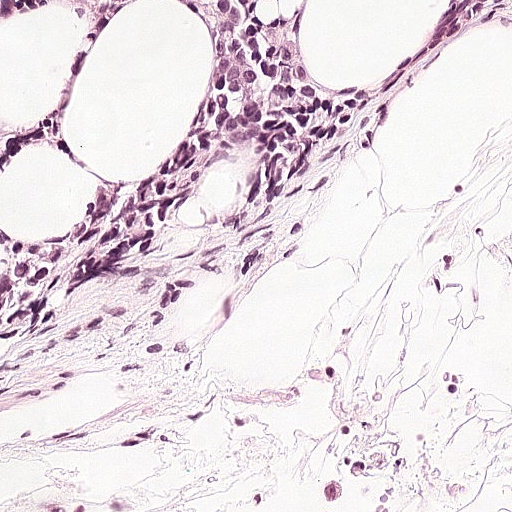
H&E-stained section of a sentinel lymph node (breast cancer), from a whole-slide image, viewed at about 20×: the field is about 0.25 mm across.
Question: Is there metastatic carcinoma in this field?
Answer: Yes.
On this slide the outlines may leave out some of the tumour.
Boundaries of four metastatic tumour regions, simplified and listed clockwise, largest first: region 1: (157, 0), (314, 0), (298, 59), (333, 98), (358, 111), (336, 138), (281, 178), (220, 174), (170, 254), (131, 278), (66, 285), (2, 306), (9, 258), (0, 227), (9, 240), (52, 240), (73, 232), (109, 184), (152, 180), (170, 170), (204, 110), (216, 69), (206, 24), (182, 4); region 2: (0, 0), (141, 0), (128, 14), (104, 30), (78, 70), (77, 79), (76, 60), (79, 24), (75, 19), (61, 14), (52, 14), (26, 18), (0, 34); region 3: (27, 126), (46, 134), (44, 142), (16, 156), (0, 185), (0, 127); region 4: (470, 0), (511, 0), (511, 20), (492, 21), (486, 18), (479, 16), (477, 9).
The annotated tumour makes up about 15% of the crop.

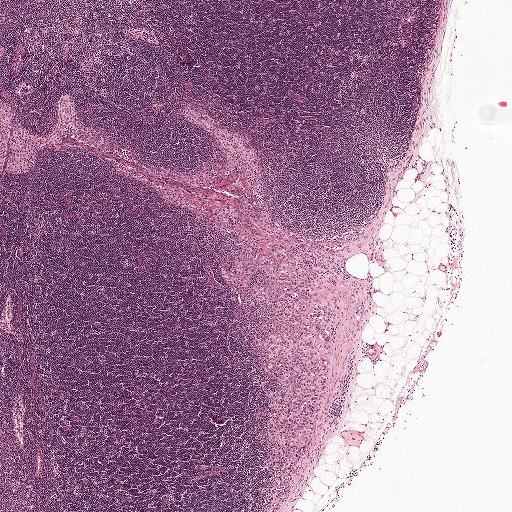
H&E-stained section of a sentinel lymph node (breast cancer), from a whole-slide image, viewed at about 2.5×: the field is about 2.0 mm across.
Question: Is there metastatic carcinoma in this field?
Answer: Yes.
Outlines of three tumour regions, largest first (closed clockwise paths, crop pixels): region 1: (277, 270), (310, 285), (307, 306), (325, 309), (334, 342), (319, 418), (279, 511), (263, 511), (278, 475), (266, 465), (269, 446), (259, 435), (267, 426), (268, 395), (294, 362), (290, 357), (269, 369), (256, 348), (253, 341), (279, 323), (271, 305), (248, 292); region 2: (231, 205), (238, 209), (235, 220), (229, 228), (218, 230), (212, 226), (214, 215), (212, 210), (219, 206); region 3: (275, 239), (285, 246), (287, 250), (287, 260), (283, 261), (276, 258), (267, 249), (266, 244).
Tumour covers about 5% of the frame.

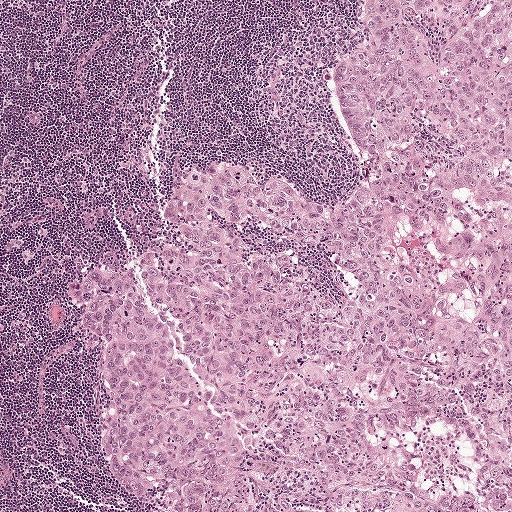
A 1-mm field of an H&E-stained sentinel lymph node from a breast-cancer patient (whole-slide image), shown at about 5×.
Question: Is there metastatic carcinoma in this field?
Answer: Yes.
One metastatic tumour region; its boundary, reduced to 22 corners and listed clockwise: (363, 0), (511, 0), (511, 511), (158, 511), (168, 487), (150, 504), (120, 496), (98, 445), (101, 356), (65, 296), (77, 280), (175, 251), (161, 229), (162, 202), (196, 168), (230, 162), (256, 184), (274, 181), (328, 206), (376, 174), (331, 83), (362, 32).
The annotated tumour makes up about 60% of the crop.

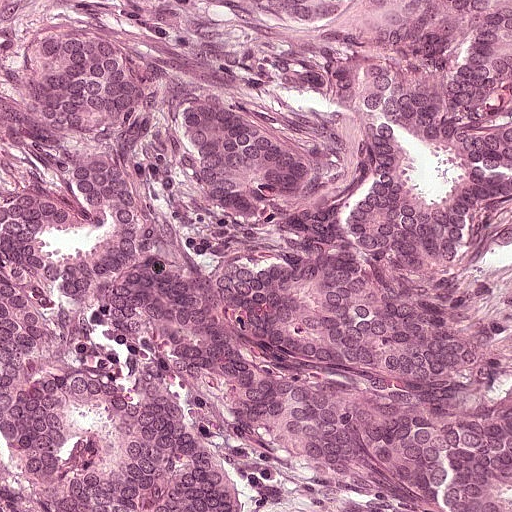
Lymph node section stained with H&E, from a whole-slide image of a breast-cancer sentinel node. Magnification about 20×, about 0.25 mm across the frame.
Question: Is there metastatic carcinoma in this field?
Answer: Yes.
Metastatic tumour covers the whole field.
Over 95% of the image area is annotated as tumour.